Image:
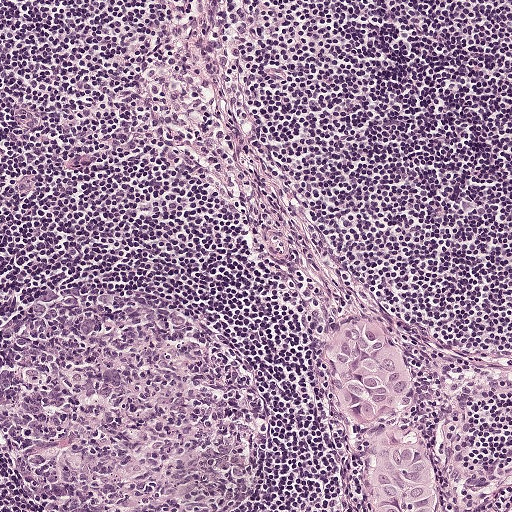
H&E-stained section of a sentinel lymph node (breast cancer), from a whole-slide image, viewed at about 10×: the field is about 0.5 mm across.
Question:
Where is the metastatic tumour in this field?
Answer:
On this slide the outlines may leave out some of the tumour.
Tumour region outline (a closed clockwise path, crop pixels): (355, 316), (367, 318), (394, 338), (404, 352), (414, 390), (413, 401), (403, 412), (404, 434), (423, 442), (439, 481), (440, 511), (373, 511), (369, 479), (344, 394), (330, 368), (331, 339).
The annotated tumour makes up about 5% of the crop.